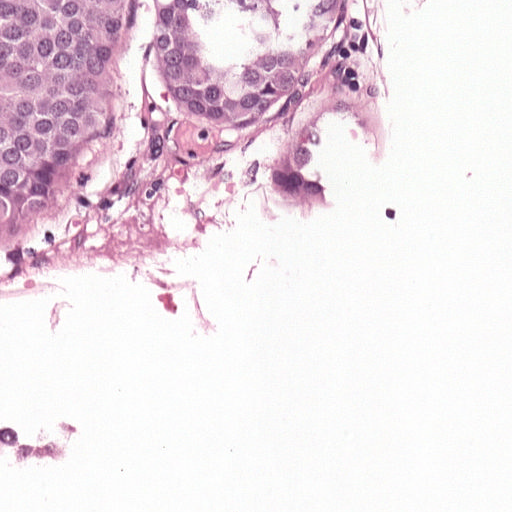
A 0.25-mm field of an H&E-stained sentinel lymph node from a breast-cancer patient (whole-slide image), shown at about 20×.
Boundaries of two metastatic tumour regions, simplified and listed clockwise, largest first: region 1: (0, 0), (406, 0), (420, 51), (397, 100), (394, 224), (346, 216), (314, 230), (240, 206), (196, 250), (0, 284); region 2: (0, 410), (83, 424), (68, 460), (13, 473), (0, 469).
About 40% of the image area is annotated as tumour.